Question: 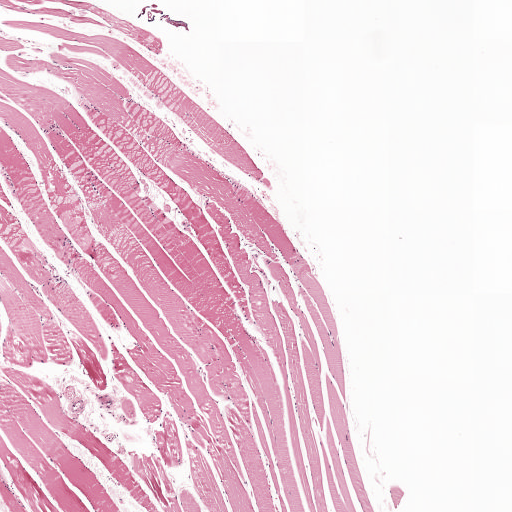
About what magnification does this crop show?

Choices:
 (A) about 40×
 (B) about 2.5×
 (C) about 20×
 (D) about 5×
 (E) about 10×

Answer: (B) about 2.5×
H&E-stained section of a sentinel lymph node (breast cancer), from a whole-slide image, viewed at about 2.5×: the field is about 2.0 mm across.